Question: 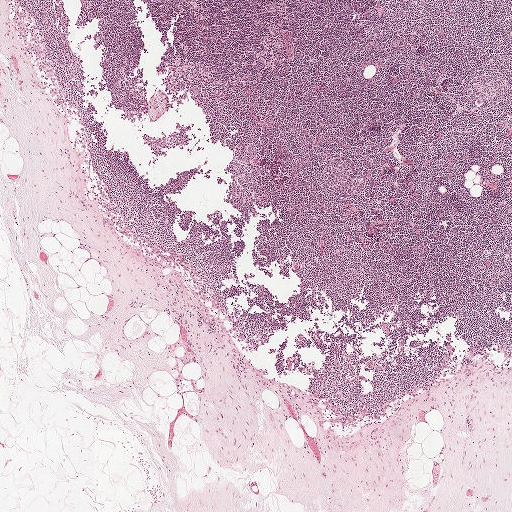
A 2.0-mm field of an H&E-stained sentinel lymph node from a breast-cancer patient (whole-slide image), shown at about 2.5×.
Estimate the proportion of this field that is metastatic tumour.

Choices:
 (A) about 50% or more
 (B) about 5% or less
 (C) about 10% to 20%
 (D) about 25% to 45%
 (E) none: no tumour is outlined

Answer: (E) none: no tumour is outlined
No metastatic tumour is outlined in this field.